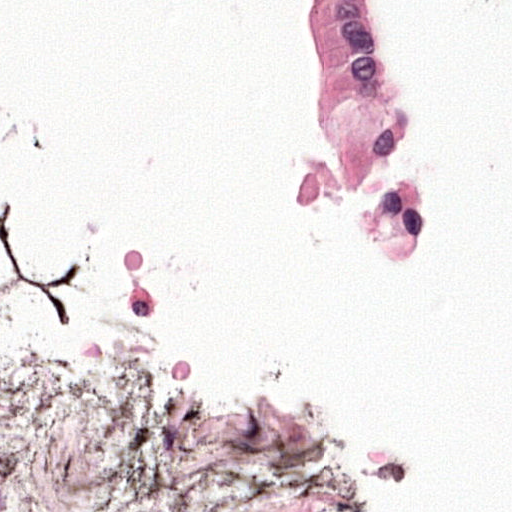
Lymph node section stained with H&E, from a whole-slide image of a breast-cancer sentinel node. Magnification about 40×, about 0.12 mm across the frame.
One metastatic tumour region; its boundary, reduced to 9 corners and listed clockwise: (286, 0), (393, 0), (393, 37), (444, 190), (443, 265), (377, 280), (342, 229), (284, 221), (309, 130).
About 10% of the image area is annotated as tumour.